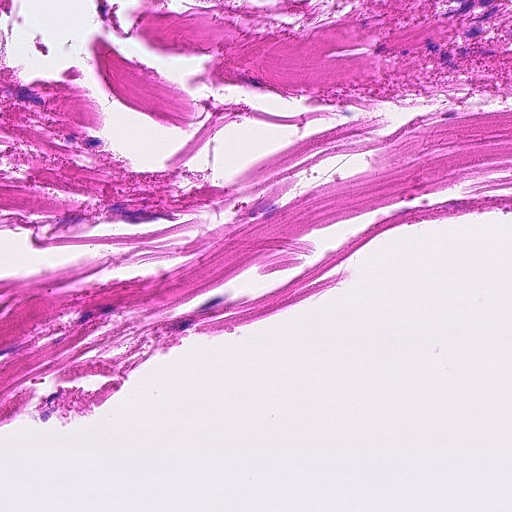
This is a crop of a whole-slide image: an H&E-stained breast-cancer sentinel lymph node section at roughly 20× magnification (the crop spans about 0.23 mm).